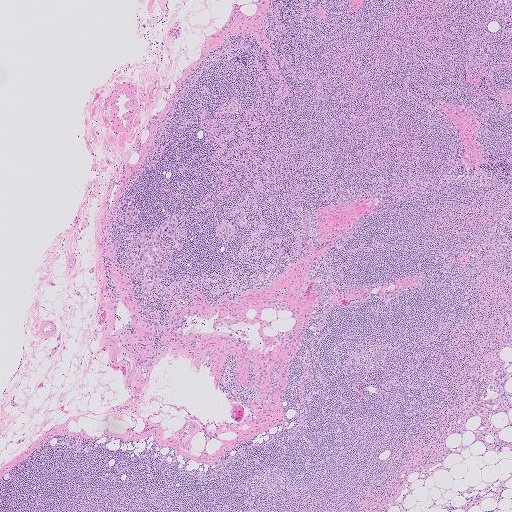
A 2.0-mm field of an H&E-stained sentinel lymph node from a breast-cancer patient (whole-slide image), shown at about 2.5×.
Outlines of four tumour regions, largest first (closed clockwise paths, crop pixels): region 1: (171, 213), (177, 213), (183, 220), (186, 232), (180, 250), (171, 256), (164, 254), (164, 257), (171, 260), (168, 277), (162, 278), (148, 274), (140, 279), (137, 277), (134, 286), (130, 285), (127, 278), (135, 274), (127, 259), (127, 252), (137, 249), (137, 236), (141, 231), (158, 226); region 2: (130, 195), (135, 197), (132, 203), (138, 207), (138, 214), (131, 225), (124, 224), (119, 218), (115, 205), (120, 199); region 3: (230, 219), (234, 229), (232, 242), (225, 243), (221, 238), (215, 235), (214, 232), (220, 222); region 4: (245, 210), (248, 221), (248, 225), (247, 228), (243, 229), (237, 227), (235, 223), (237, 216), (239, 213), (242, 211).
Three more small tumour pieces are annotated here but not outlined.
The annotated tumour makes up under 5% of the crop.